Image:
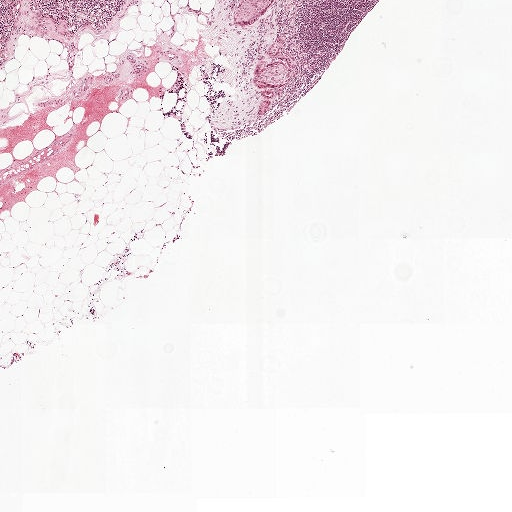
A 2.0-mm field of an H&E-stained sentinel lymph node from a breast-cancer patient (whole-slide image), shown at about 2.5×.
Question:
Is there metastatic carcinoma in this field?
Answer:
Yes.
Two metastatic tumour regions, each outlined as a closed clockwise path in crop pixels (x, y), largest first: region 1: (239, 0), (274, 0), (254, 24), (243, 28), (234, 28), (231, 25), (231, 11), (232, 8); region 2: (286, 64), (290, 82), (285, 86), (271, 90), (251, 87), (249, 82), (252, 74), (264, 66).
Tumour covers under 5% of the frame.